This is a crop of a whole-slide image: an H&E-stained breast-cancer sentinel lymph node section at roughly 10× magnification (the crop spans about 0.5 mm).
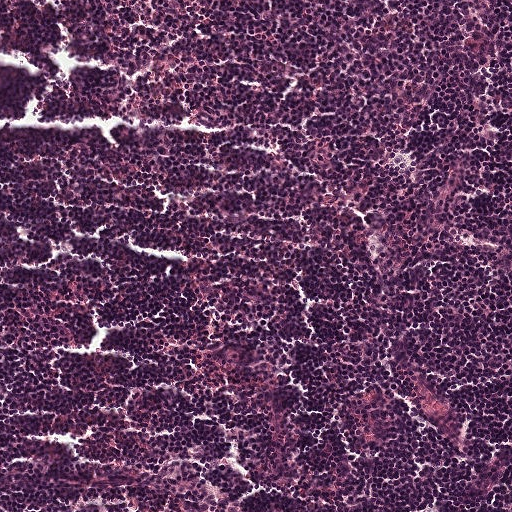
Question: Is any metastatic breast cancer visible in this crop?
Answer: No, this field holds no outlined metastasis.